Question: 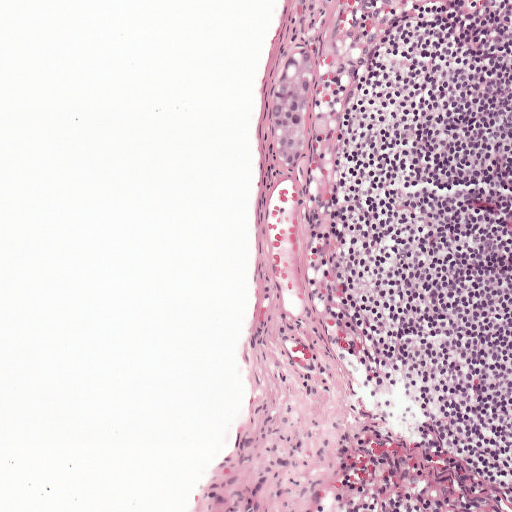
Lymph node section stained with H&E, from a whole-slide image of a breast-cancer sentinel node. Magnification about 10×, about 0.5 mm across the frame.
About how much of this crop is taken up by metastatic carcinoma?

Choices:
 (A) about 10% to 20%
 (B) about 5% or less
 (C) about 50% or more
 (D) none: no tumour is outlined
 (E) about 25% to 45%

Answer: (B) about 5% or less
Under 5% of the field is tumour.
Tumour region outline (a closed clockwise path, crop pixels): (302, 45), (312, 57), (316, 82), (316, 107), (304, 156), (290, 172), (276, 161), (270, 137), (274, 86), (284, 62).